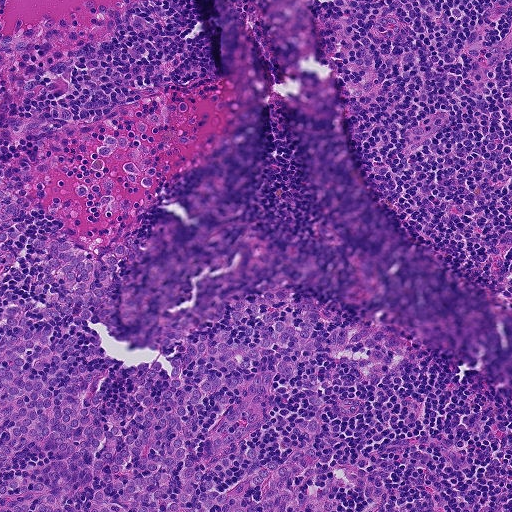
This is a crop of a whole-slide image: an H&E-stained breast-cancer sentinel lymph node section at roughly 10× magnification (the crop spans about 0.46 mm).
Two metastatic tumour regions, each outlined as a closed clockwise path in crop pixels (x, y), largest first: region 1: (32, 237), (99, 259), (131, 247), (108, 307), (120, 330), (53, 337), (116, 360), (99, 384), (116, 411), (134, 364), (162, 369), (162, 397), (207, 332), (252, 343), (262, 326), (234, 322), (233, 302), (293, 290), (270, 304), (292, 324), (304, 317), (315, 346), (227, 370), (196, 406), (187, 456), (225, 492), (245, 450), (262, 464), (306, 442), (296, 419), (316, 395), (315, 462), (297, 494), (326, 478), (335, 509), (0, 511), (0, 318), (46, 295); region 2: (0, 174), (6, 179), (9, 191), (25, 223), (11, 242), (12, 266), (0, 273).
About 20% of the image area is annotated as tumour.